Lymph node section stained with H&E, from a whole-slide image of a breast-cancer sentinel node. Magnification about 10×, about 0.5 mm across the frame.
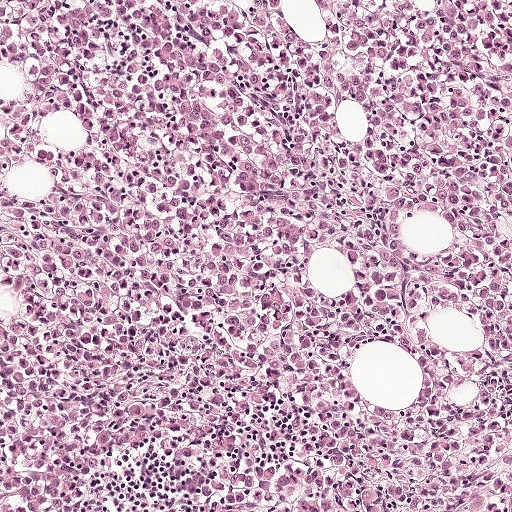
Question: Is there metastatic carcinoma in this field?
Answer: Yes.
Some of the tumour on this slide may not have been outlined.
Tumour region outline (a closed clockwise path, crop pixels): (17, 0), (487, 0), (511, 43), (511, 360), (503, 378), (511, 511), (0, 511), (0, 213), (127, 181), (122, 150), (26, 49).
The annotated tumour makes up about 95% of the crop.